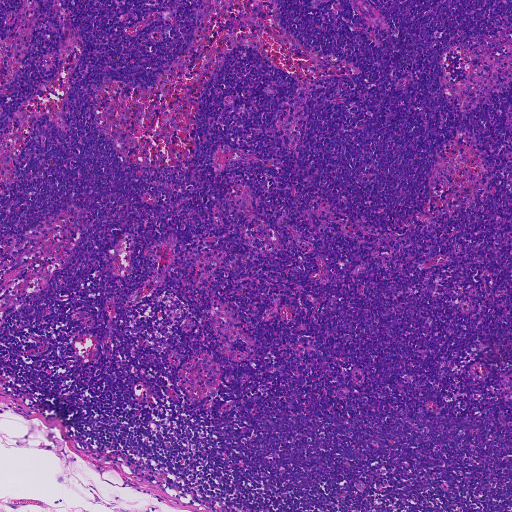
H&E-stained section of a sentinel lymph node (breast cancer), from a whole-slide image, viewed at about 5×: the field is about 0.93 mm across.